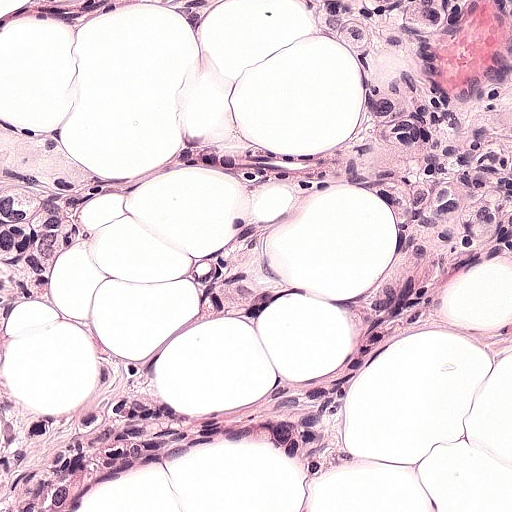
H&E-stained section of a sentinel lymph node (breast cancer), from a whole-slide image, viewed at about 20×: the field is about 0.25 mm across.
Boundaries of three metastatic tumour regions, simplified and listed clockwise, largest first: region 1: (293, 0), (511, 0), (511, 345), (422, 327), (370, 349), (340, 462), (296, 511), (266, 511), (290, 456), (244, 407), (108, 432), (74, 508), (0, 511), (0, 421), (68, 399), (106, 318), (148, 358), (193, 292), (185, 249), (254, 208), (249, 182), (166, 147), (334, 156), (338, 62); region 2: (0, 110), (16, 124), (94, 146), (100, 169), (100, 194), (79, 240), (44, 280), (16, 302), (2, 368); region 3: (8, 0), (43, 0), (52, 5), (57, 5), (59, 0), (164, 0), (158, 4), (114, 4), (68, 15), (26, 15), (14, 14), (7, 8).
Tumour covers about 50% of the frame.